A 2.0-mm field of an H&E-stained sentinel lymph node from a breast-cancer patient (whole-slide image), shown at about 2.5×.
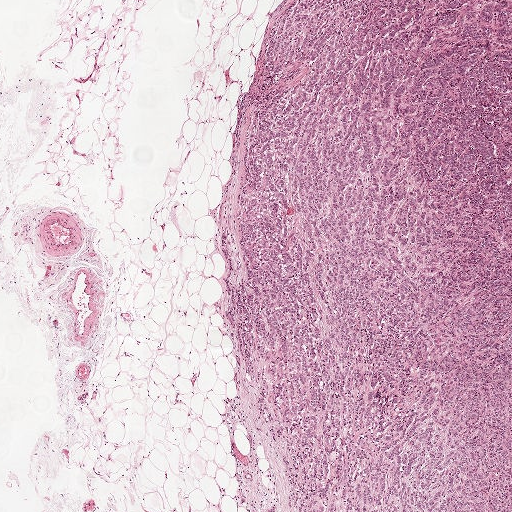
The outlined metastatic tumour's edge, as a closed clockwise path of 8 points: (511, 0), (511, 511), (251, 511), (291, 501), (225, 317), (226, 220), (255, 77), (289, 1).
About 50% of the image area is annotated as tumour.